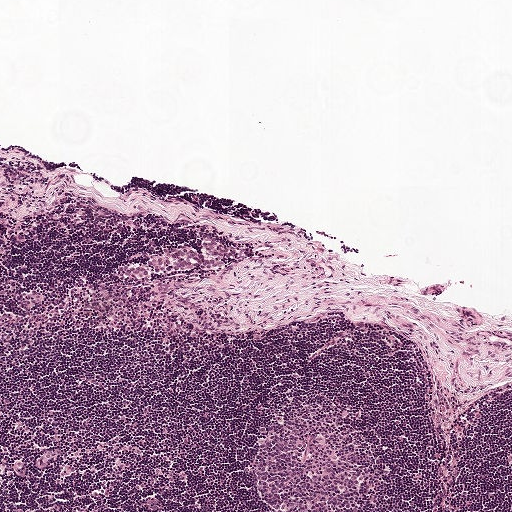
This is a crop of a whole-slide image: an H&E-stained breast-cancer sentinel lymph node section at roughly 5× magnification (the crop spans about 1 mm).
This field holds annotated metastatic tumour.
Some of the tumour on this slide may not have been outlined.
The outlined metastatic tumour's edge, as a closed clockwise path of 19 points: (216, 241), (238, 254), (226, 257), (226, 264), (221, 268), (195, 266), (171, 273), (153, 273), (144, 278), (135, 275), (123, 275), (119, 269), (124, 264), (144, 262), (165, 247), (190, 246), (200, 251), (202, 250), (202, 242).
Under 5% of the image area is annotated as tumour.